Lymph node section stained with H&E, from a whole-slide image of a breast-cancer sentinel node. Magnification about 20×, about 0.25 mm across the frame.
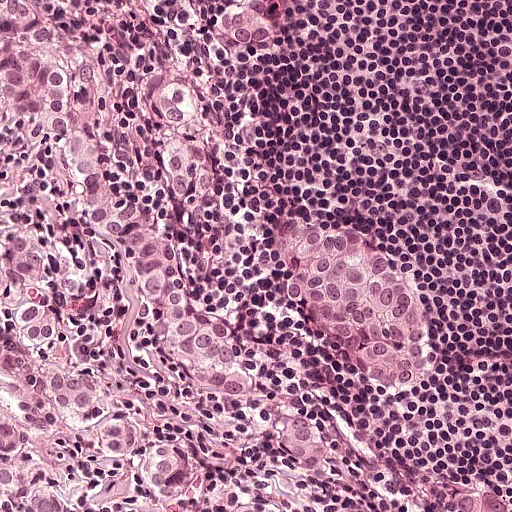
Boundaries of three metastatic tumour regions, simplified and listed clockwise, largest first: region 1: (0, 0), (46, 0), (136, 102), (205, 58), (251, 0), (292, 0), (282, 53), (204, 70), (226, 144), (210, 212), (156, 184), (205, 317), (242, 342), (274, 395), (331, 428), (332, 478), (313, 486), (322, 508), (0, 511); region 2: (301, 213), (348, 221), (356, 237), (400, 260), (417, 282), (428, 310), (429, 370), (410, 390), (384, 390), (348, 366), (328, 348), (313, 322), (292, 310), (278, 271), (278, 254), (288, 222); region 3: (450, 482), (468, 482), (511, 497), (511, 511), (447, 511), (440, 506), (440, 494).
About 50% of this field is tumour.